Question: 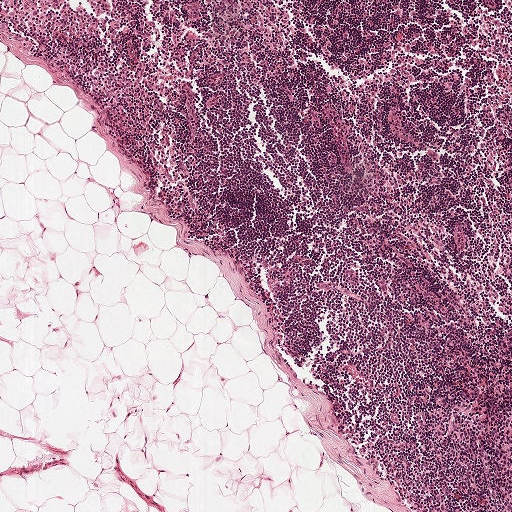
A 1-mm field of an H&E-stained sentinel lymph node from a breast-cancer patient (whole-slide image), shown at about 5×.
About how much of this crop is taken up by metastatic carcinoma?

Choices:
 (A) about 25% to 45%
 (B) about 10% to 20%
 (C) none: no tumour is outlined
 (D) about 5% or less
 (E) about 50% or more

Answer: (C) none: no tumour is outlined
No metastatic tumour is outlined in this field.